Image:
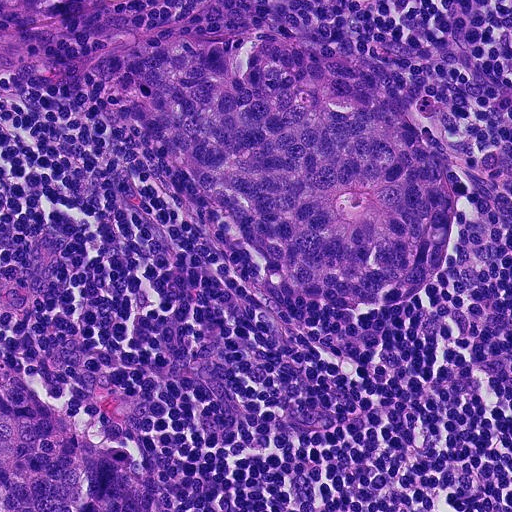
A 0.23-mm field of an H&E-stained sentinel lymph node from a breast-cancer patient (whole-slide image), shown at about 20×.
Question:
Describe where the metastatic carcinoma lies in this crop.
Answer:
Boundaries of two metastatic tumour regions, simplified and listed clockwise, largest first: region 1: (0, 0), (148, 0), (332, 20), (404, 72), (453, 146), (421, 317), (334, 309), (262, 257), (75, 61), (0, 24); region 2: (0, 372), (56, 416), (130, 466), (159, 511), (0, 511).
About 35% of the image area is annotated as tumour.